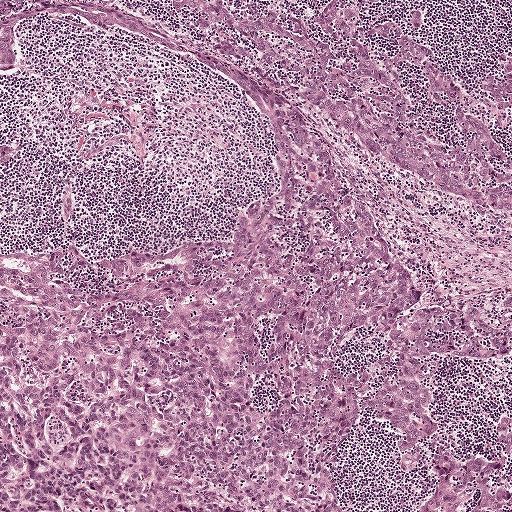
This is a crop of a whole-slide image: an H&E-stained breast-cancer sentinel lymph node section at roughly 5× magnification (the crop spans about 1 mm).
This field holds annotated metastatic tumour.
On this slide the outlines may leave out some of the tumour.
Outlines of two tumour regions, largest first (closed clockwise paths, crop pixels): region 1: (253, 90), (276, 93), (311, 117), (417, 291), (399, 322), (338, 352), (340, 372), (368, 366), (444, 305), (511, 326), (511, 353), (439, 366), (435, 432), (408, 448), (385, 426), (358, 429), (337, 481), (363, 511), (0, 511), (0, 257), (114, 258), (234, 220), (274, 187), (277, 149); region 2: (479, 447), (493, 453), (511, 471), (511, 511), (411, 511), (430, 492), (439, 458), (450, 451).
About 50% of the image area is annotated as tumour.